This is a crop of a whole-slide image: an H&E-stained breast-cancer sentinel lymph node section at roughly 10× magnification (the crop spans about 0.46 mm).
Image:
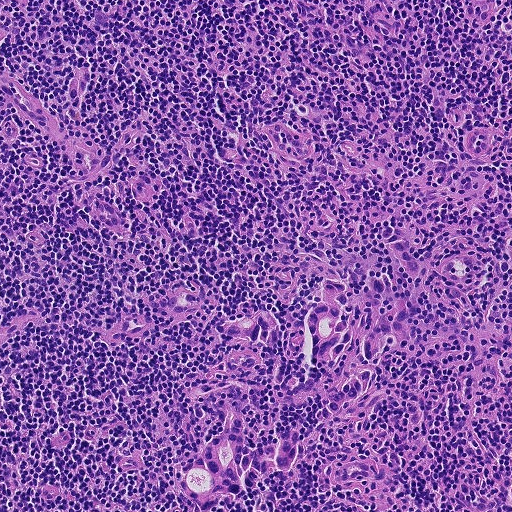
Question:
Does this lymph node field contain metastatic tumour?
Answer:
Yes.
Boundaries of three metastatic tumour regions, simplified and listed clockwise, largest first: region 1: (385, 222), (400, 226), (414, 252), (437, 260), (404, 339), (361, 364), (385, 378), (378, 390), (341, 414), (324, 413), (320, 399), (290, 407), (284, 394), (308, 366), (304, 322), (320, 286), (330, 276), (356, 288), (380, 272), (394, 278), (382, 302), (410, 296), (410, 278), (378, 234); region 2: (233, 414), (244, 424), (244, 445), (259, 446), (272, 441), (283, 432), (301, 428), (290, 470), (263, 478), (240, 494), (226, 497), (217, 508), (202, 511), (194, 503), (180, 497), (174, 483), (177, 469), (188, 460), (202, 460), (204, 446), (218, 439); region 3: (269, 312), (280, 333), (280, 348), (266, 351), (240, 338), (226, 333), (214, 326).
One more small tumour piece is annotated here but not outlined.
The annotated tumour makes up about 10% of the crop.